Question: 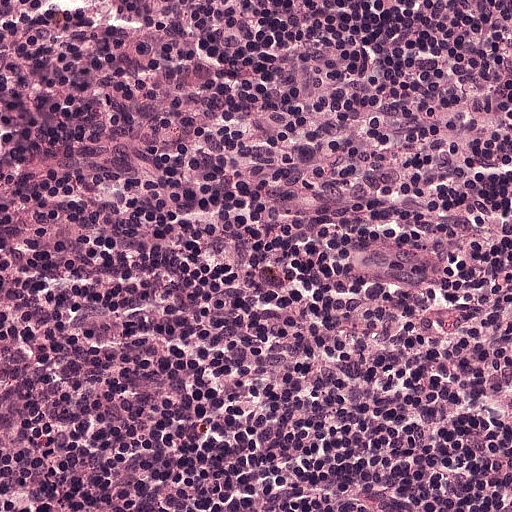
About what magnification does this crop show?

Choices:
 (A) about 5×
 (B) about 2.5×
 (C) about 20×
 (D) about 10×
 (E) about 40×

Answer: (C) about 20×
H&E-stained section of a sentinel lymph node (breast cancer), from a whole-slide image, viewed at about 20×: the field is about 0.25 mm across.